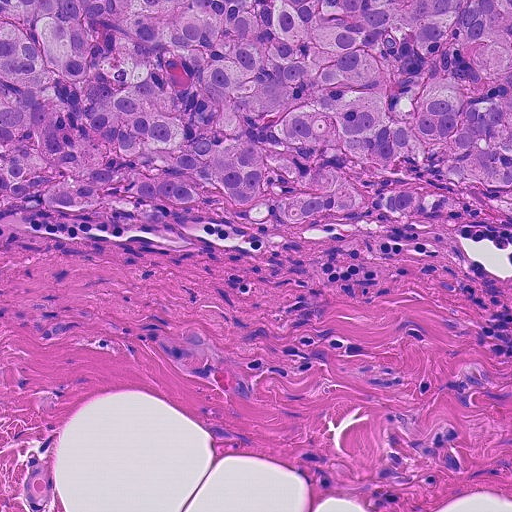
H&E-stained section of a sentinel lymph node (breast cancer), from a whole-slide image, viewed at about 20×: the field is about 0.23 mm across.
Metastatic tumour is annotated in this field.
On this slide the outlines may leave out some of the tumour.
Metastatic tumour outline, simplified to 7 points and listed clockwise in crop pixels (x, y): (0, 0), (511, 0), (511, 213), (466, 226), (299, 226), (134, 206), (6, 211).
The annotated tumour makes up about 40% of the crop.